Lymph node section stained with H&E, from a whole-slide image of a breast-cancer sentinel node. Magnification about 5×, about 0.93 mm across the frame.
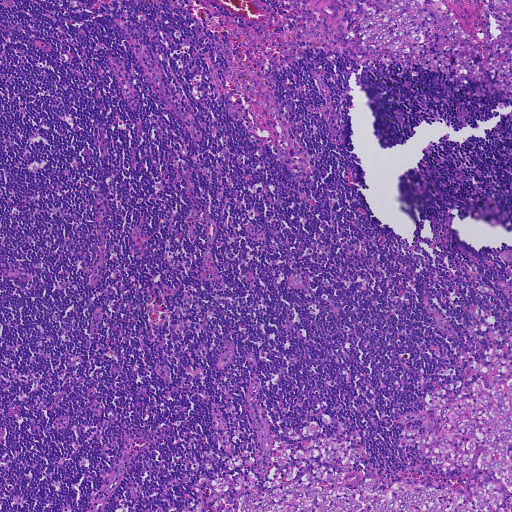
Two metastatic tumour regions, each outlined as a closed clockwise path in crop pixels (x, y), largest first: region 1: (511, 336), (511, 511), (190, 511), (188, 506), (208, 493), (224, 455), (210, 407), (221, 411), (229, 430), (236, 474), (256, 476), (262, 488), (263, 481), (288, 471), (276, 462), (276, 449), (304, 447), (305, 426), (323, 414), (357, 435), (360, 454), (345, 477), (352, 488), (372, 478), (400, 489), (474, 493), (496, 480), (474, 464), (432, 464), (404, 444), (403, 430), (442, 430), (426, 399), (446, 388), (457, 394), (484, 379), (494, 338); region 2: (437, 0), (478, 39), (493, 40), (502, 29), (480, 0), (511, 0), (511, 98), (492, 84), (492, 75), (484, 72), (445, 73), (399, 61), (367, 60), (356, 50), (355, 42), (357, 20), (366, 7), (360, 3), (354, 8), (340, 2).
About 10% of the image area is annotated as tumour.